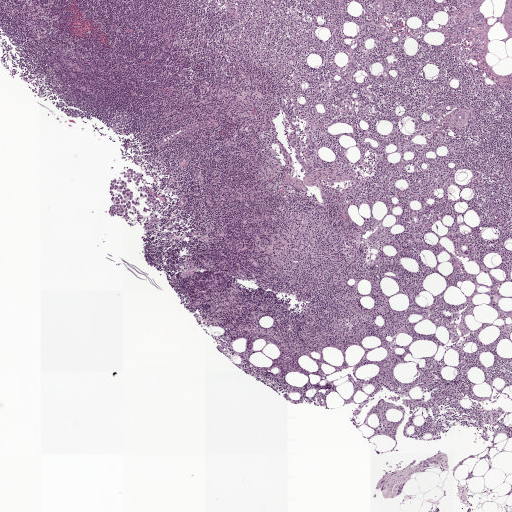
H&E-stained section of a sentinel lymph node (breast cancer), from a whole-slide image, viewed at about 2.5×: the field is about 2.0 mm across.
Tumour region outline (a closed clockwise path, crop pixels): (130, 168), (139, 170), (144, 176), (148, 190), (159, 200), (159, 207), (155, 214), (150, 213), (142, 217), (141, 227), (137, 225), (130, 227), (121, 218), (109, 216), (108, 209), (112, 204), (109, 187), (123, 170).
The annotated tumour makes up under 5% of the crop.